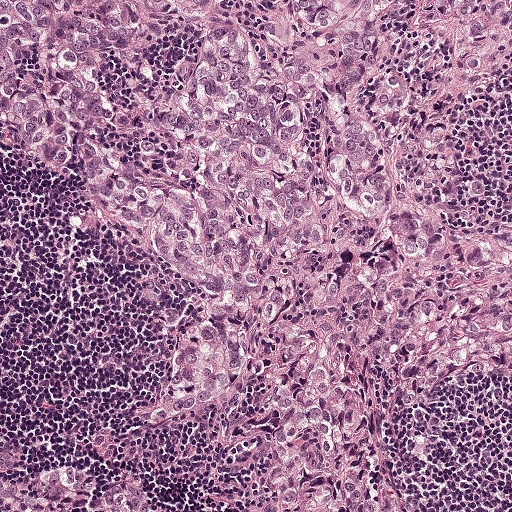
Lymph node section stained with H&E, from a whole-slide image of a breast-cancer sentinel node. Magnification about 10×, about 0.5 mm across the frame.
Boundaries of two metastatic tumour regions, simplified and listed clockwise, largest first: region 1: (0, 0), (511, 0), (511, 57), (476, 109), (452, 212), (511, 235), (511, 350), (495, 361), (511, 376), (466, 376), (447, 392), (422, 475), (433, 511), (244, 511), (211, 491), (168, 440), (165, 407), (176, 370), (216, 318), (218, 285), (151, 261), (110, 212), (5, 142); region 2: (78, 435), (106, 435), (111, 451), (140, 470), (153, 510), (0, 511), (0, 454).
About 75% of this field is tumour.